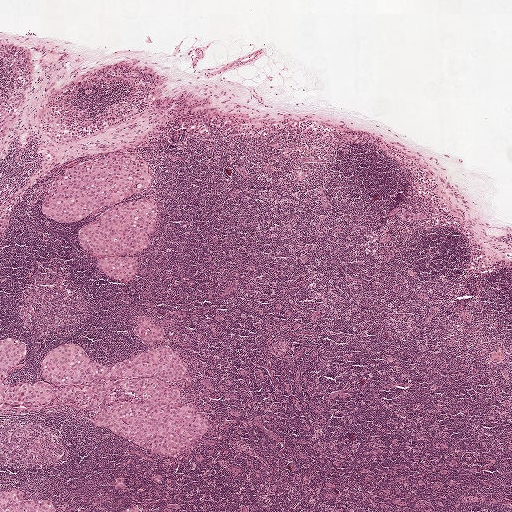
H&E-stained section of a sentinel lymph node (breast cancer), from a whole-slide image, viewed at about 2.5×: the field is about 2.0 mm across.
Eight metastatic tumour regions, each outlined as a closed clockwise path in crop pixels (x, y), largest first: region 1: (58, 343), (81, 344), (92, 360), (113, 366), (163, 344), (178, 352), (190, 372), (185, 380), (170, 384), (181, 398), (196, 406), (209, 429), (188, 451), (167, 454), (95, 423), (91, 418), (95, 410), (71, 401), (0, 406), (0, 384), (43, 378), (43, 355); region 2: (121, 150), (140, 153), (144, 156), (151, 174), (150, 186), (102, 206), (81, 220), (59, 221), (42, 212), (50, 181), (59, 172), (77, 162); region 3: (142, 196), (150, 196), (155, 200), (155, 224), (147, 246), (140, 252), (108, 254), (89, 252), (81, 246), (75, 237), (77, 229), (98, 216), (102, 210), (124, 200); region 4: (18, 487), (23, 493), (21, 498), (41, 497), (48, 500), (56, 507), (55, 511), (0, 511), (0, 488); region 5: (116, 255), (130, 257), (137, 261), (136, 271), (130, 281), (120, 282), (98, 269), (95, 262), (100, 258); region 6: (12, 336), (25, 341), (24, 358), (17, 366), (9, 368), (7, 376), (0, 380), (0, 339); region 7: (142, 314), (150, 316), (155, 324), (162, 328), (163, 339), (156, 340), (150, 344), (142, 340), (133, 329), (137, 316); region 8: (7, 208), (11, 212), (11, 219), (0, 237), (0, 209).
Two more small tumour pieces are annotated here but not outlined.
About 10% of this field is tumour.